This is a crop of a whole-slide image: an H&E-stained breast-cancer sentinel lymph node section at roughly 10× magnification (the crop spans about 0.5 mm).
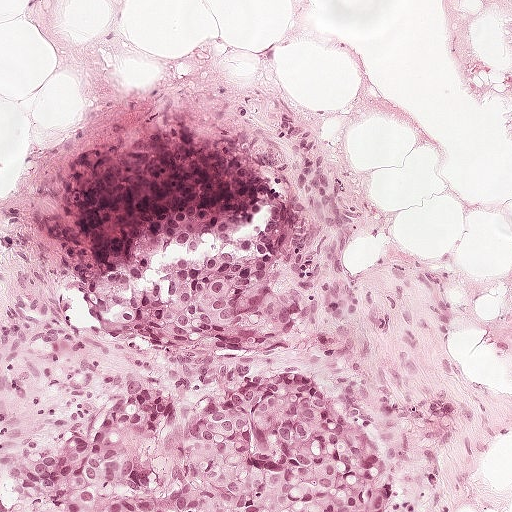
Boundaries of two metastatic tumour regions, simplified and listed clockwise, largest first: region 1: (298, 368), (338, 412), (384, 444), (393, 481), (370, 510), (53, 511), (40, 496), (19, 511), (0, 511), (0, 498), (14, 493), (10, 468), (22, 443), (98, 408), (122, 369), (156, 372), (167, 381), (172, 406), (189, 411), (238, 380); region 2: (272, 196), (270, 253), (302, 290), (300, 320), (283, 339), (231, 342), (136, 334), (113, 326), (84, 305), (91, 278), (142, 244), (166, 214), (203, 210), (232, 224).
About 25% of this field is tumour.